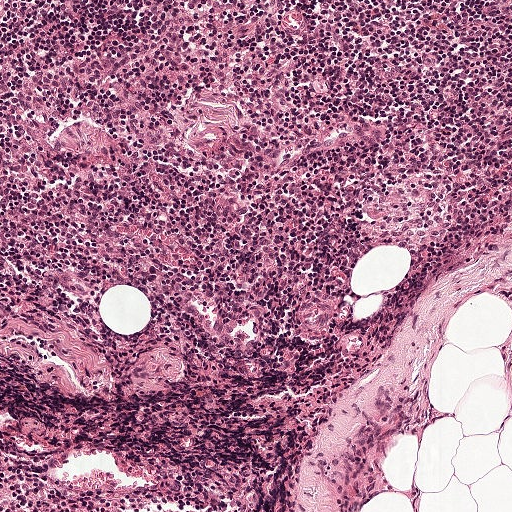
A 0.5-mm field of an H&E-stained sentinel lymph node from a breast-cancer patient (whole-slide image), shown at about 10×.
Question: Is there metastatic carcinoma in this field?
Answer: No: no metastatic tumour is outlined anywhere in this field.